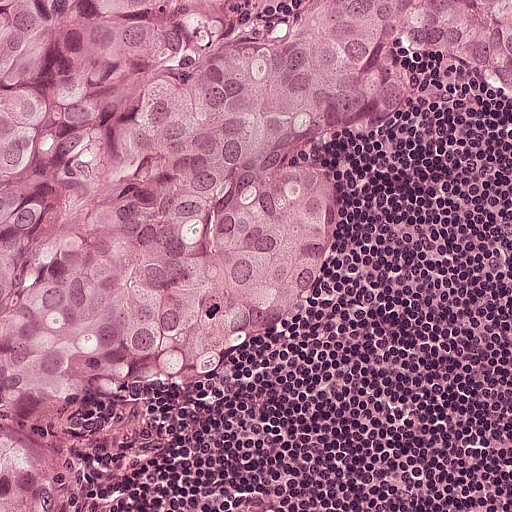
A 0.25-mm field of an H&E-stained sentinel lymph node from a breast-cancer patient (whole-slide image), shown at about 20×.
Question: Is there metastatic carcinoma in this field?
Answer: Yes.
Metastatic tumour outline, simplified to 16 points and listed clockwise in crop pixels (x, y): (0, 0), (235, 0), (230, 14), (254, 20), (280, 0), (511, 0), (511, 62), (452, 35), (356, 105), (279, 135), (356, 185), (372, 237), (156, 385), (100, 403), (47, 510), (0, 511).
The annotated tumour makes up about 55% of the crop.